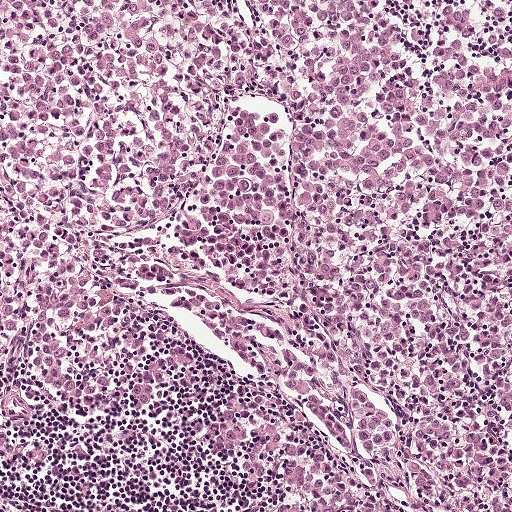
A 0.5-mm field of an H&E-stained sentinel lymph node from a breast-cancer patient (whole-slide image), shown at about 10×.
This field holds annotated metastatic tumour.
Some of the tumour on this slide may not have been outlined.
Outlines of two tumour regions, largest first (closed clockwise paths, crop pixels): region 1: (511, 0), (511, 511), (464, 511), (432, 486), (392, 474), (324, 401), (294, 324), (281, 210), (300, 87), (316, 41), (348, 3); region 2: (0, 0), (198, 0), (231, 70), (193, 173), (87, 263), (56, 323), (22, 346), (0, 346).
About 60% of the image area is annotated as tumour.